H&E-stained section of a sentinel lymph node (breast cancer), from a whole-slide image, viewed at about 10×: the field is about 0.5 mm across.
Question: 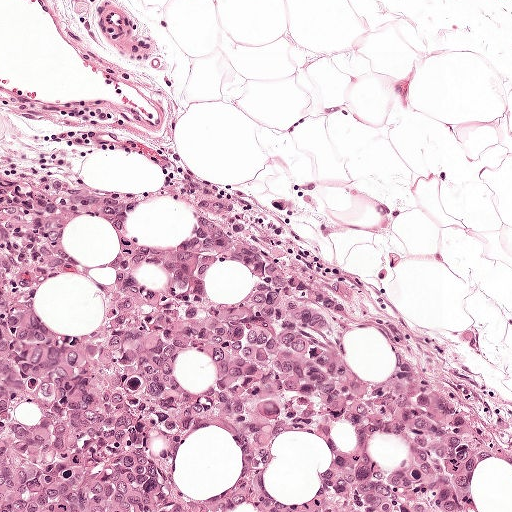
Roughly what share of this field is metastatic tumour?

Choices:
 (A) none: no tumour is outlined
 (B) about 5% or less
 (C) about 10% to 20%
 (D) about 25% to 45%
 (E) about 50% or more

Answer: (E) about 50% or more
About 50% of the field is tumour.
One metastatic tumour region; its boundary, reduced to 8 corners and listed clockwise: (0, 140), (37, 156), (133, 168), (241, 225), (452, 360), (511, 446), (511, 511), (0, 511).